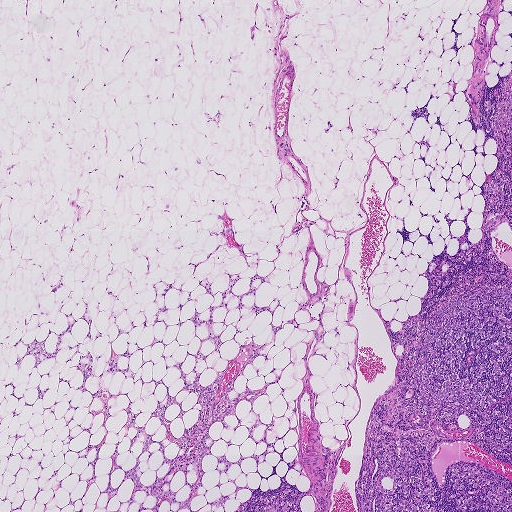
H&E-stained section of a sentinel lymph node (breast cancer), from a whole-slide image, viewed at about 2.5×: the field is about 1.9 mm across.
Question: Is any metastatic breast cancer visible in this crop?
Answer: Yes.
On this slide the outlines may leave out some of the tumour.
Outlines of three tumour regions, largest first (closed clockwise paths, crop pixels): region 1: (479, 47), (488, 53), (479, 97), (484, 117), (484, 102), (498, 98), (510, 72), (511, 511), (357, 511), (370, 408), (392, 380), (396, 360), (381, 317), (400, 328), (428, 291), (421, 274), (426, 262), (443, 250), (453, 255), (460, 234), (481, 238), (483, 185), (498, 162), (468, 95); region 2: (336, 463), (338, 470), (334, 482), (328, 511), (211, 511), (209, 504), (222, 494), (234, 492), (236, 485), (248, 486), (254, 494), (258, 495), (270, 496), (285, 488), (296, 492), (304, 491), (307, 489), (309, 481), (310, 489), (313, 493), (317, 495), (321, 494), (330, 469); region 3: (61, 277), (64, 285), (56, 294), (51, 291), (54, 283).
One more annotated tumour region covers about 10% of the frame and lies mostly in its bottom left.
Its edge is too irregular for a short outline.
About 25% of the image area is annotated as tumour.